Question: 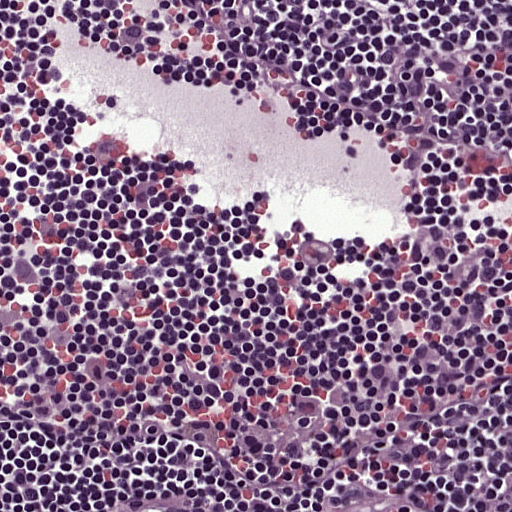
About what magnification does this crop show?

Choices:
 (A) about 40×
 (B) about 10×
 (C) about 5×
 (D) about 20×
 (E) about 2.5×

Answer: (D) about 20×
Lymph node section stained with H&E, from a whole-slide image of a breast-cancer sentinel node. Magnification about 20×, about 0.25 mm across the frame.